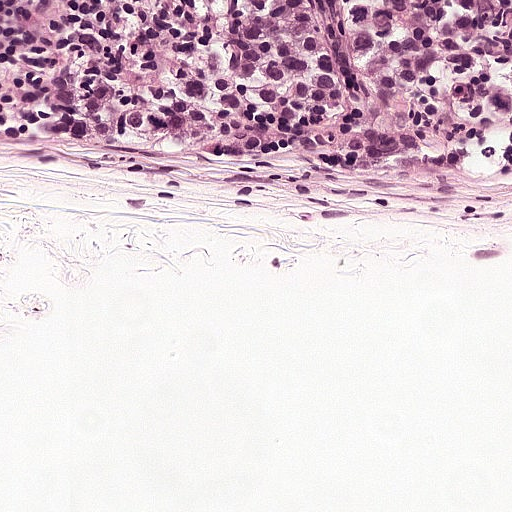
Lymph node section stained with H&E, from a whole-slide image of a breast-cancer sentinel node. Magnification about 20×, about 0.25 mm across the frame.
The outlined metastatic tumour's edge, as a closed clockwise path of 7 points: (0, 0), (511, 0), (511, 183), (295, 176), (268, 164), (178, 169), (1, 145).
About 35% of this field is tumour.